A 2.0-mm field of an H&E-stained sentinel lymph node from a breast-cancer patient (whole-slide image), shown at about 2.5×.
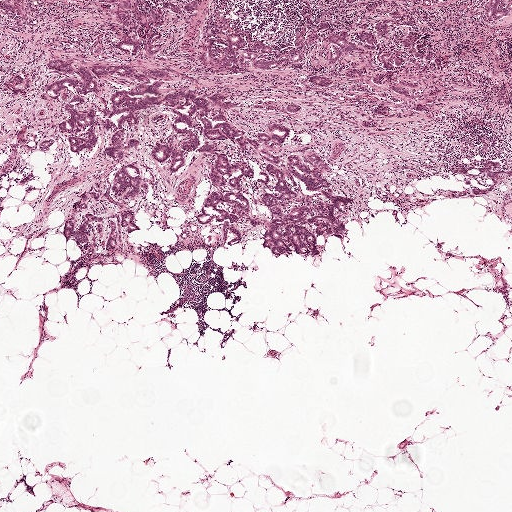
The eight largest tumour regions' boundaries, simplified and listed clockwise, largest first: region 1: (308, 151), (330, 165), (324, 178), (337, 195), (355, 200), (345, 208), (348, 217), (338, 216), (346, 235), (323, 237), (315, 224), (300, 224), (314, 234), (318, 256), (293, 252), (278, 257), (261, 247), (270, 218), (262, 198), (275, 192), (257, 179), (270, 164), (260, 158), (265, 153), (282, 158), (281, 167), (273, 166), (298, 194), (284, 214), (308, 207), (320, 217), (317, 203), (331, 204), (322, 193), (308, 192), (288, 168), (287, 158), (295, 155), (313, 171); region 2: (173, 89), (209, 95), (226, 92), (237, 105), (232, 110), (222, 113), (223, 115), (247, 138), (267, 122), (286, 123), (290, 126), (290, 133), (282, 146), (270, 142), (261, 143), (260, 148), (247, 146), (245, 155), (232, 148), (225, 139), (204, 139), (196, 130), (199, 146), (195, 151), (188, 152), (185, 168), (175, 172), (166, 171), (153, 160), (151, 148), (157, 141), (178, 150), (187, 140), (173, 130), (175, 115), (162, 105), (164, 96); region 3: (60, 58), (71, 66), (90, 71), (90, 65), (96, 64), (121, 62), (140, 71), (161, 70), (166, 74), (167, 85), (159, 91), (157, 105), (135, 114), (131, 128), (121, 126), (123, 138), (135, 138), (138, 144), (117, 161), (101, 151), (108, 137), (102, 127), (109, 114), (107, 98), (110, 93), (139, 84), (93, 75), (95, 92), (84, 95), (64, 82), (59, 95), (49, 94), (45, 86), (51, 82), (82, 79), (75, 74), (51, 71), (44, 66), (46, 60); region 4: (305, 9), (315, 23), (324, 10), (331, 28), (320, 33), (296, 67), (268, 74), (243, 65), (234, 77), (221, 79), (209, 75), (199, 64), (204, 20), (213, 14), (221, 14), (232, 29), (278, 51), (294, 44), (301, 11); region 5: (205, 143), (218, 146), (234, 162), (251, 164), (256, 175), (252, 180), (245, 179), (240, 190), (259, 226), (250, 227), (240, 218), (233, 224), (243, 238), (230, 247), (222, 243), (222, 223), (212, 219), (203, 227), (193, 219), (205, 196), (216, 191), (209, 183), (214, 158), (197, 150); region 6: (94, 0), (169, 0), (181, 3), (195, 0), (195, 2), (195, 10), (188, 12), (181, 11), (175, 13), (161, 6), (159, 7), (162, 22), (156, 28), (160, 35), (149, 41), (153, 44), (161, 43), (154, 54), (145, 54), (143, 52), (148, 26), (144, 24), (136, 25), (135, 32), (140, 45), (136, 53), (131, 55), (114, 48), (113, 45), (123, 35), (125, 28), (109, 8); region 7: (73, 95), (82, 97), (85, 101), (74, 108), (78, 112), (87, 109), (93, 108), (94, 110), (94, 129), (96, 142), (96, 145), (92, 148), (84, 149), (77, 151), (70, 151), (67, 143), (67, 135), (84, 138), (88, 125), (69, 133), (63, 133), (58, 130), (60, 124), (68, 116), (69, 113), (65, 108); region 8: (98, 187), (104, 193), (99, 200), (90, 200), (88, 205), (76, 215), (74, 220), (75, 229), (78, 226), (77, 221), (85, 215), (93, 214), (104, 220), (90, 224), (87, 231), (90, 242), (83, 245), (75, 238), (64, 239), (63, 231), (73, 204), (89, 190).
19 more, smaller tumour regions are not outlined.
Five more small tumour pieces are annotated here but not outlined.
About 15% of the image area is annotated as tumour.